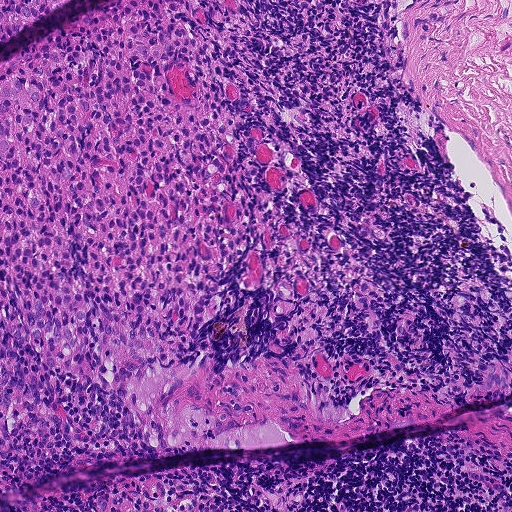
Lymph node section stained with H&E, from a whole-slide image of a breast-cancer sentinel node. Magnification about 10×, about 0.46 mm across the frame.
Outlines of two tumour regions, largest first (closed clockwise paths, crop pixels): region 1: (132, 0), (238, 0), (233, 40), (208, 64), (251, 204), (246, 245), (217, 288), (220, 309), (182, 358), (118, 388), (58, 375), (62, 432), (12, 436), (1, 462), (0, 64); region 2: (0, 0), (75, 0), (30, 25), (0, 37).
Tumour covers about 35% of the frame.